A 1-mm field of an H&E-stained sentinel lymph node from a breast-cancer patient (whole-slide image), shown at about 5×.
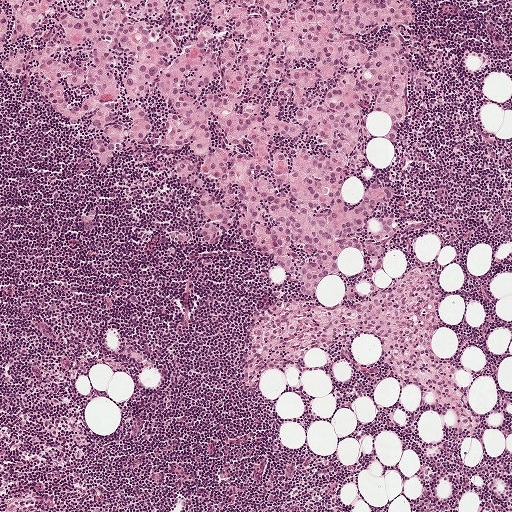
Metastatic tumour is annotated in this field.
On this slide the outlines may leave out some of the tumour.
The outlined metastatic tumour's edge, as a closed clockwise path of 36 points: (410, 0), (402, 57), (430, 79), (422, 94), (406, 84), (394, 146), (358, 128), (349, 162), (364, 188), (395, 190), (373, 213), (395, 235), (357, 235), (380, 244), (383, 269), (344, 248), (338, 274), (302, 294), (239, 228), (240, 200), (204, 241), (201, 193), (174, 164), (204, 155), (153, 144), (177, 111), (155, 87), (149, 136), (101, 164), (92, 111), (68, 125), (30, 72), (3, 70), (20, 48), (0, 51), (8, 8).
The annotated tumour makes up about 30% of the crop.